H&E-stained section of a sentinel lymph node (breast cancer), from a whole-slide image, viewed at about 5×: the field is about 0.93 mm across.
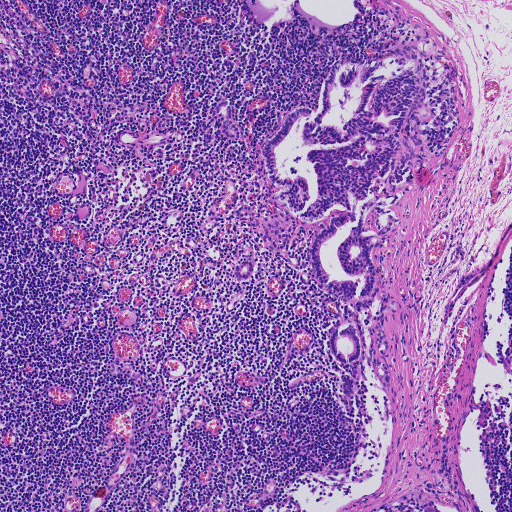
Eight metastatic tumour regions, each outlined as a closed clockwise path in crop pixels (x, y), largest first: region 1: (421, 33), (418, 50), (433, 114), (425, 130), (428, 160), (388, 208), (400, 222), (387, 246), (372, 250), (382, 312), (368, 327), (314, 275), (316, 234), (347, 210), (335, 205), (325, 217), (302, 222), (276, 198), (261, 150), (290, 112), (298, 106), (316, 113), (337, 62), (371, 60); region 2: (351, 317), (362, 342), (362, 352), (357, 390), (353, 399), (348, 400), (344, 395), (340, 377), (342, 373), (350, 377), (352, 366), (339, 363), (333, 356), (329, 346), (332, 328), (337, 322); region 3: (277, 215), (290, 233), (290, 240), (279, 249), (272, 247), (263, 231), (271, 218); region 4: (228, 101), (232, 107), (230, 115), (240, 127), (242, 135), (236, 139), (228, 139), (222, 134), (220, 120), (215, 114), (214, 106), (220, 102); region 5: (376, 357), (387, 364), (390, 373), (390, 382), (387, 390), (375, 376); region 6: (241, 203), (249, 205), (255, 210), (252, 217), (260, 219), (261, 226), (254, 229), (248, 224), (251, 218), (244, 219), (236, 217), (236, 209); region 7: (251, 257), (253, 266), (253, 272), (250, 278), (241, 281), (235, 277), (234, 270), (239, 264); region 8: (378, 324), (384, 330), (387, 339), (388, 349), (386, 357), (379, 352), (375, 343), (375, 333).
About 10% of the image area is annotated as tumour.